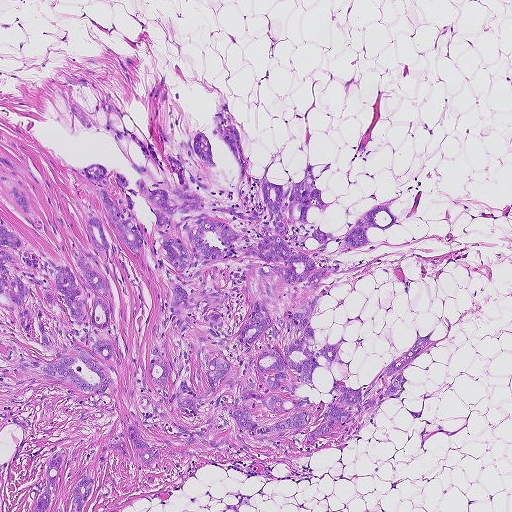
This is a crop of a whole-slide image: an H&E-stained breast-cancer sentinel lymph node section at roughly 5× magnification (the crop spans about 0.93 mm).
Question: Trace the edge of each tumour region in this crop, as (x, y) pixel points.
Answer: Seven metastatic tumour regions, each outlined as a closed clockwise path in crop pixels (x, y), largest first: region 1: (227, 98), (247, 168), (239, 208), (309, 158), (315, 228), (396, 218), (316, 256), (342, 262), (309, 322), (352, 360), (348, 368), (321, 357), (300, 397), (366, 385), (416, 328), (438, 341), (348, 432), (236, 424), (144, 464), (127, 437), (132, 464), (109, 447), (100, 472), (109, 439), (133, 423), (174, 435), (147, 367), (170, 302), (130, 162), (178, 185), (167, 152), (193, 173), (201, 132), (203, 194), (237, 202); region 2: (0, 223), (23, 242), (24, 247), (10, 248), (21, 259), (32, 250), (38, 264), (46, 261), (38, 250), (56, 266), (72, 268), (81, 289), (72, 239), (94, 257), (100, 266), (89, 260), (95, 270), (106, 276), (113, 291), (113, 325), (94, 326), (93, 332), (112, 344), (112, 360), (101, 362), (113, 382), (106, 392), (0, 370), (14, 361), (16, 349), (44, 362), (57, 360), (50, 351), (29, 341), (8, 296), (0, 294); region 3: (87, 165), (102, 165), (106, 170), (107, 188), (112, 199), (118, 198), (121, 193), (114, 184), (113, 169), (128, 180), (128, 186), (125, 189), (132, 189), (136, 192), (136, 198), (127, 191), (126, 193), (133, 202), (132, 208), (143, 238), (143, 244), (140, 250), (143, 261), (129, 250), (114, 230), (101, 224), (110, 247), (106, 251), (97, 250), (87, 232), (89, 202), (99, 217), (112, 228), (94, 189), (81, 175), (82, 169); region 4: (0, 156), (8, 158), (17, 165), (35, 214), (44, 222), (47, 215), (51, 218), (58, 227), (58, 233), (56, 238), (47, 225), (48, 234), (41, 230), (38, 234), (27, 222), (16, 202), (0, 187); region 5: (58, 452), (63, 454), (63, 460), (56, 482), (54, 500), (50, 511), (32, 511), (37, 494), (45, 485), (47, 465), (53, 454); region 6: (84, 477), (90, 477), (94, 481), (94, 487), (81, 511), (70, 511), (74, 484); region 7: (61, 496), (65, 511), (56, 511).
About 25% of this field is tumour.